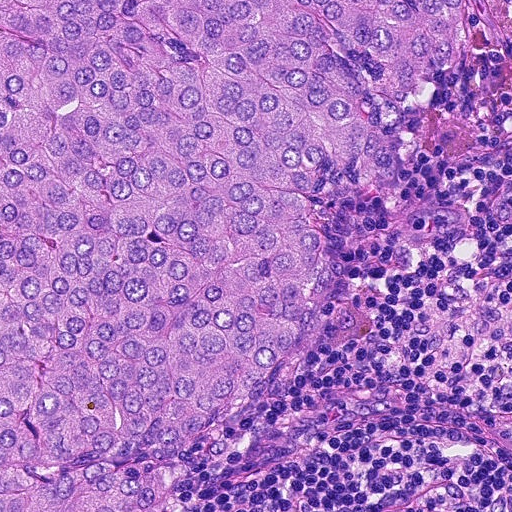
A 0.23-mm field of an H&E-stained sentinel lymph node from a breast-cancer patient (whole-slide image), shown at about 20×.
Question: Which parts of this field are metastatic tumour?
Answer: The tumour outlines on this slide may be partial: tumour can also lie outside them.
Metastatic tumour outline, simplified to 12 points and listed clockwise in crop pixels (x, y): (0, 0), (469, 0), (464, 49), (405, 96), (394, 173), (361, 189), (316, 172), (324, 274), (258, 390), (194, 432), (158, 507), (0, 511).
About 65% of the image area is annotated as tumour.